A 0.25-mm field of an H&E-stained sentinel lymph node from a breast-cancer patient (whole-slide image), shown at about 20×.
Image:
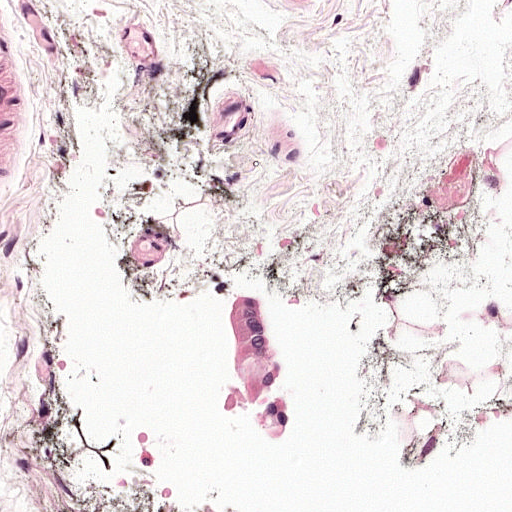
Question:
Which parts of this field are metastatic tumour?
Answer:
The outlined metastatic tumour's edge, as a closed clockwise path of 10 points: (273, 286), (272, 326), (298, 402), (298, 440), (264, 447), (247, 422), (218, 418), (230, 372), (219, 306), (232, 294).
The annotated tumour makes up about 5% of the crop.